Image:
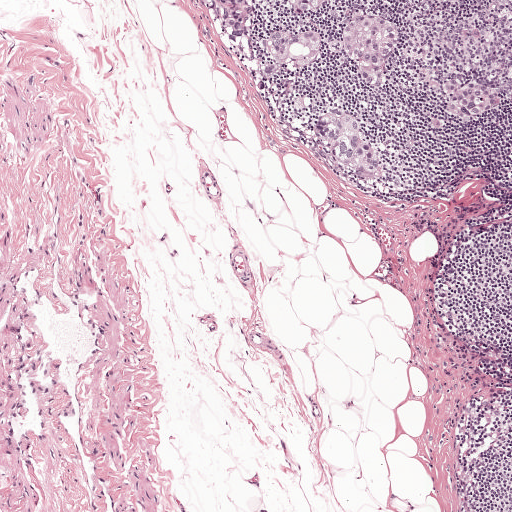
Lymph node section stained with H&E, from a whole-slide image of a breast-cancer sentinel node. Magnification about 5×, about 1 mm across the frame.
Question:
Describe where the metastatic carcinoma lies in this crop.
Answer:
Six metastatic tumour regions, each outlined as a closed clockwise path in crop pixels (x, y), largest first: region 1: (333, 107), (353, 110), (363, 119), (378, 149), (383, 162), (384, 177), (379, 181), (373, 181), (339, 165), (316, 149), (308, 137), (308, 121), (314, 115); region 2: (356, 13), (368, 13), (399, 26), (401, 39), (386, 62), (386, 84), (381, 91), (375, 93), (363, 89), (354, 69), (338, 54), (335, 46), (341, 26); region 3: (313, 27), (319, 27), (324, 31), (325, 44), (317, 64), (310, 70), (276, 77), (268, 95), (261, 95), (256, 91), (255, 84), (259, 70), (270, 62), (264, 50), (264, 40), (268, 33), (274, 29), (296, 31); region 4: (448, 78), (457, 78), (466, 81), (479, 80), (498, 89), (504, 94), (504, 100), (501, 105), (485, 118), (464, 120), (451, 115), (444, 116), (449, 120), (448, 127), (443, 129), (436, 129), (429, 126), (429, 120), (441, 116), (439, 110), (450, 100), (445, 95), (443, 82); region 5: (251, 0), (253, 8), (247, 38), (242, 40), (227, 39), (196, 1); region 6: (289, 0), (327, 0), (318, 10), (312, 11), (298, 11), (293, 8).
The annotated tumour makes up about 5% of the crop.